Image:
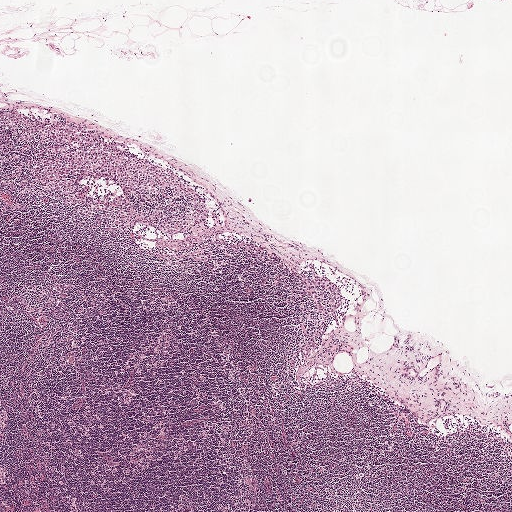
This is a crop of a whole-slide image: an H&E-stained breast-cancer sentinel lymph node section at roughly 2.5× magnification (the crop spans about 2.0 mm).
Question:
Does this lymph node field contain metastatic tumour?
Answer:
Yes.
One metastatic tumour region; its boundary, reduced to 11 corners and listed clockwise: (0, 111), (40, 113), (99, 139), (173, 162), (204, 198), (211, 227), (195, 236), (141, 233), (86, 222), (45, 202), (0, 190).
About 5% of this field is tumour.

Image:
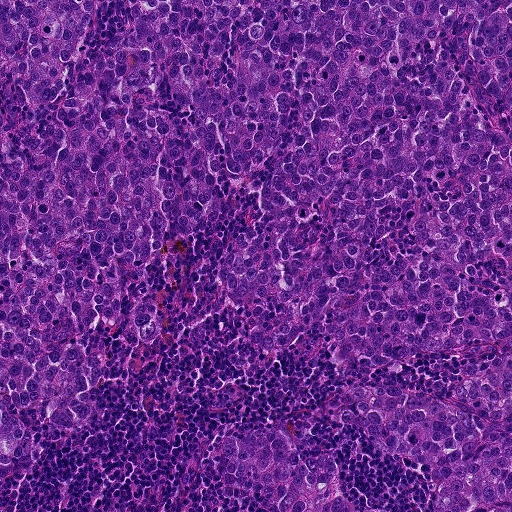
H&E-stained section of a sentinel lymph node (breast cancer), from a whole-slide image, viewed at about 10×: the field is about 0.46 mm across.
Question:
Does this lymph node field contain metastatic tumour?
Answer:
Yes.
Outlines of two tumour regions, largest first (closed clockwise paths, crop pixels): region 1: (0, 0), (511, 0), (511, 511), (434, 511), (429, 464), (326, 404), (448, 396), (497, 354), (346, 378), (328, 310), (246, 344), (284, 306), (251, 320), (222, 269), (273, 159), (166, 230), (121, 306), (155, 301), (158, 338), (97, 320), (90, 416), (26, 408), (42, 450), (4, 481); region 2: (258, 429), (284, 429), (307, 456), (312, 446), (326, 446), (339, 466), (340, 479), (348, 502), (359, 509), (393, 511), (265, 511), (263, 499), (254, 491), (243, 488), (228, 496), (222, 491), (224, 468), (218, 444), (225, 434), (248, 437).
About 75% of this field is tumour.

Image:
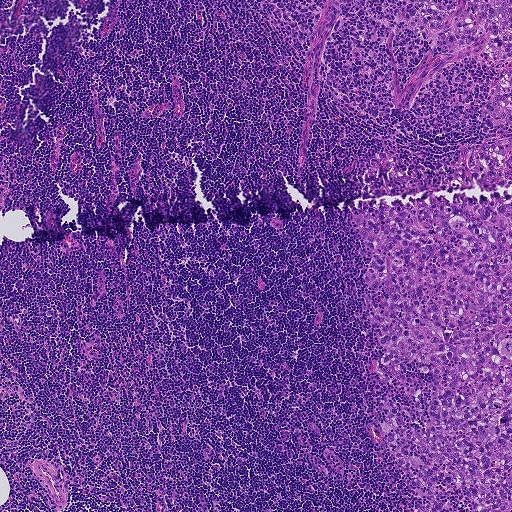
A 0.93-mm field of an H&E-stained sentinel lymph node from a breast-cancer patient (whole-slide image), shown at about 5×.
Question:
Does this lymph node field contain metastatic tumour?
Answer:
Yes.
Boundaries of three metastatic tumour regions, simplified and listed clockwise, largest first: region 1: (510, 144), (511, 185), (354, 200), (511, 197), (511, 511), (419, 511), (428, 502), (382, 428), (386, 393), (403, 407), (415, 400), (375, 365), (384, 351), (362, 295), (378, 290), (361, 280), (370, 255), (358, 250), (366, 248), (349, 204), (378, 151), (406, 173), (429, 172), (483, 145); region 2: (409, 0), (435, 0), (445, 4), (456, 2), (453, 0), (511, 0), (511, 67), (509, 68), (474, 52), (445, 51), (437, 48), (428, 35), (406, 26), (401, 12), (406, 6), (413, 7); region 3: (511, 68), (511, 127), (494, 126), (487, 122), (484, 115), (483, 100), (490, 86).
The annotated tumour makes up about 20% of the crop.

Image:
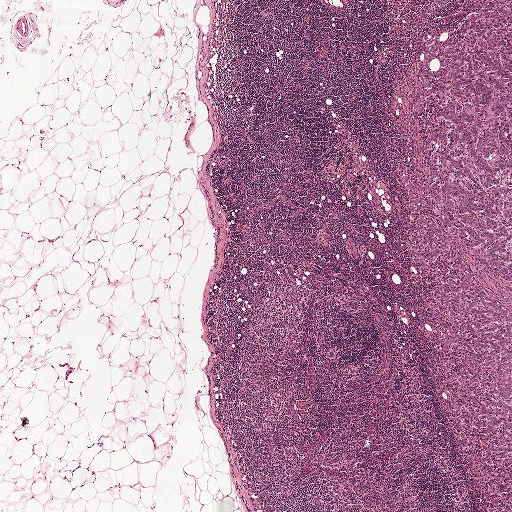
Lymph node section stained with H&E, from a whole-slide image of a breast-cancer sentinel node. Magnification about 2.5×, about 2.0 mm across the frame.
Question:
Does this lymph node field contain metastatic tumour?
Answer:
Yes.
The outlined metastatic tumour's edge, as a closed clockwise path of 8 points: (511, 0), (511, 511), (486, 511), (424, 353), (397, 241), (396, 99), (459, 48), (486, 2).
About 15% of the image area is annotated as tumour.